H&E-stained section of a sentinel lymph node (breast cancer), from a whole-slide image, viewed at about 5×: the field is about 1 mm across.
Question: 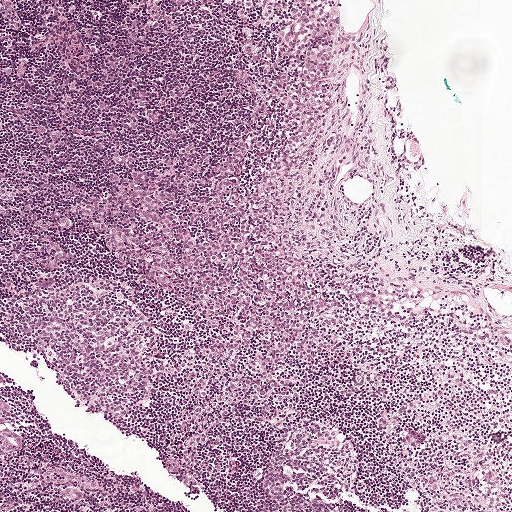
Roughly what share of this field is metastatic tumour?

Choices:
 (A) about 5% or less
 (B) about 25% to 45%
 (C) about 50% or more
 (D) none: no tumour is outlined
 (E) about 10% to 20%

Answer: (E) about 10% to 20%
About 15% of the field is tumour.
One metastatic tumour region; its boundary, reduced to 21 corners and listed clockwise: (293, 0), (342, 0), (350, 14), (342, 68), (279, 198), (276, 228), (369, 284), (382, 299), (378, 311), (362, 309), (296, 340), (278, 338), (253, 316), (181, 306), (90, 242), (79, 205), (99, 179), (194, 144), (227, 151), (247, 142), (284, 83).